This is a crop of a whole-slide image: an H&E-stained breast-cancer sentinel lymph node section at roughly 10× magnification (the crop spans about 0.5 mm).
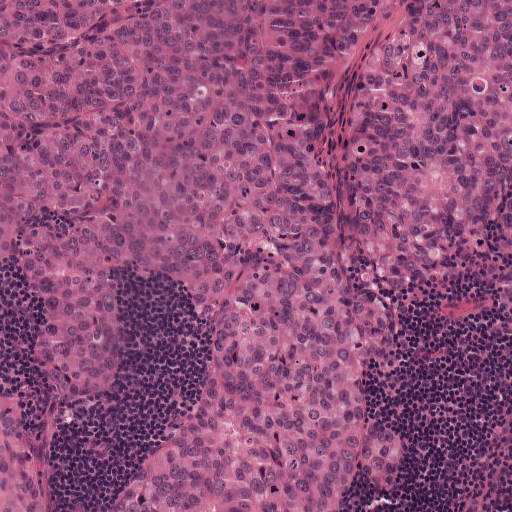
The outlined metastatic tumour's edge, as a closed clockwise path of 22 points: (0, 0), (511, 0), (511, 309), (467, 276), (427, 320), (388, 404), (417, 460), (403, 504), (360, 488), (352, 511), (105, 511), (201, 394), (216, 351), (202, 305), (166, 275), (120, 274), (126, 350), (116, 396), (88, 434), (44, 450), (58, 511), (0, 511).
About 85% of this field is tumour.